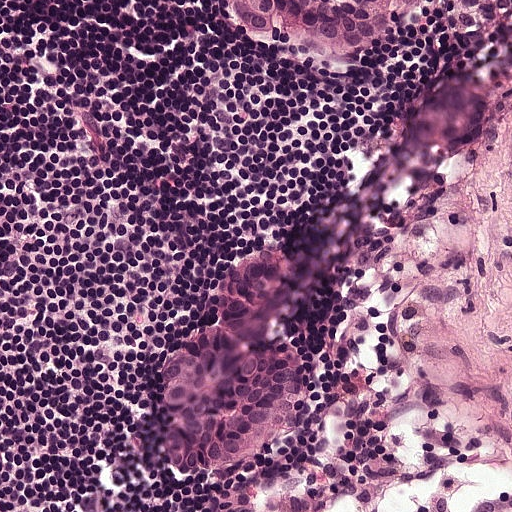
H&E-stained section of a sentinel lymph node (breast cancer), from a whole-slide image, viewed at about 20×: the field is about 0.25 mm across.
Outlines of two tumour regions, largest first (closed clockwise paths, crop pixels): region 1: (264, 244), (282, 246), (296, 318), (313, 355), (313, 405), (307, 421), (280, 466), (244, 479), (212, 479), (189, 439), (154, 426), (166, 336), (250, 266); region 2: (211, 0), (411, 0), (407, 26), (388, 42), (364, 50), (357, 59), (314, 59), (284, 50), (282, 46), (236, 30).
The annotated tumour makes up about 15% of the crop.